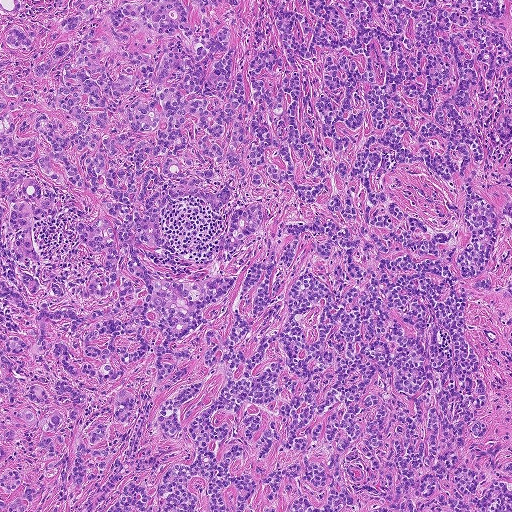
A 0.93-mm field of an H&E-stained sentinel lymph node from a breast-cancer patient (whole-slide image), shown at about 5×.
Metastatic tumour is annotated in this field.
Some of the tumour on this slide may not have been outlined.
Metastatic tumour outline, simplified to 13 points and listed clockwise in crop pixels (x, y): (0, 0), (511, 0), (511, 297), (469, 289), (464, 325), (490, 395), (477, 419), (486, 439), (467, 439), (463, 465), (505, 462), (511, 511), (0, 511).
Over 95% of the image area is annotated as tumour.